Image:
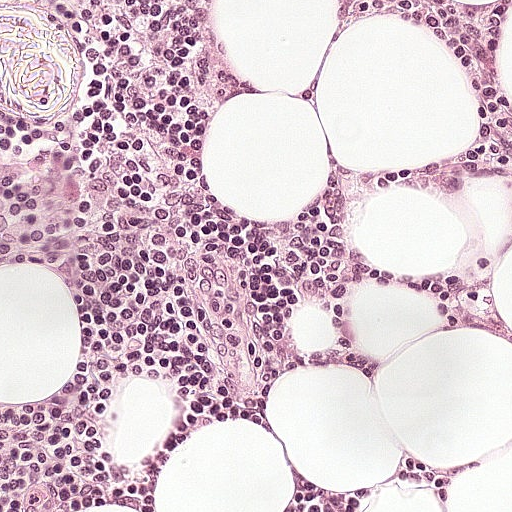
H&E-stained section of a sentinel lymph node (breast cancer), from a whole-slide image, viewed at about 20×: the field is about 0.25 mm across.
Question:
Is any metastatic breast cancer visible in this crop?
Answer:
No: no metastatic tumour is outlined anywhere in this field.